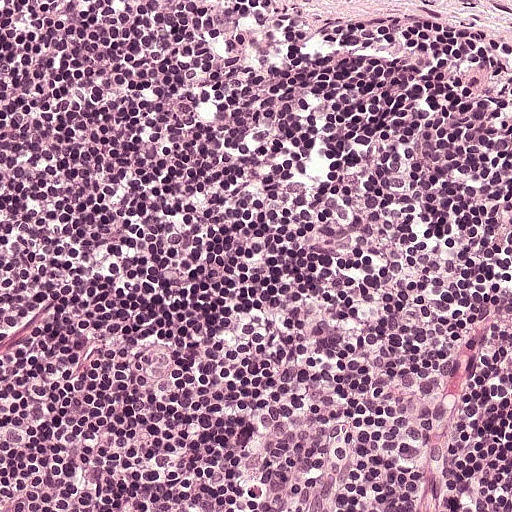
H&E-stained section of a sentinel lymph node (breast cancer), from a whole-slide image, viewed at about 20×: the field is about 0.25 mm across.
Question: Is there metastatic carcinoma in this field?
Answer: No: no metastatic tumour is outlined anywhere in this field.